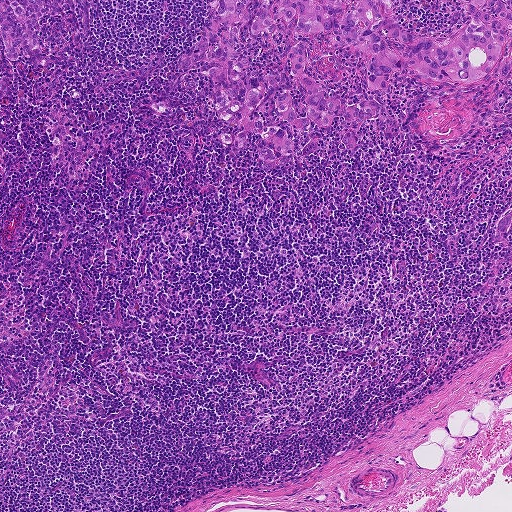
This is a crop of a whole-slide image: an H&E-stained breast-cancer sentinel lymph node section at roughly 5× magnification (the crop spans about 0.93 mm).
This field holds annotated metastatic tumour.
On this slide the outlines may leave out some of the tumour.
Boundaries of four metastatic tumour regions, simplified and listed clockwise, largest first: region 1: (260, 0), (511, 0), (511, 82), (458, 86), (394, 71), (386, 88), (368, 91), (364, 80), (372, 54), (334, 45), (329, 31), (304, 37), (308, 56), (303, 71), (351, 103), (376, 100), (397, 124), (390, 141), (384, 138), (380, 115), (362, 122), (362, 140), (345, 148), (340, 138), (342, 116), (330, 128), (310, 122), (294, 130), (279, 118), (278, 94), (290, 93), (300, 117), (308, 108), (306, 90), (288, 72), (296, 16), (256, 36), (250, 27); region 2: (253, 0), (236, 44), (248, 58), (246, 76), (276, 78), (264, 124), (282, 128), (294, 148), (279, 168), (261, 166), (259, 136), (239, 150), (222, 141), (237, 131), (208, 107), (205, 76), (177, 62), (209, 23), (216, 6), (206, 2); region 3: (0, 0), (63, 0), (61, 12), (57, 17), (48, 15), (37, 22), (36, 29), (39, 59), (35, 67), (27, 54), (21, 59), (8, 58), (0, 28); region 4: (0, 76), (8, 78), (9, 85), (5, 96), (0, 98).
The annotated tumour makes up about 10% of the crop.